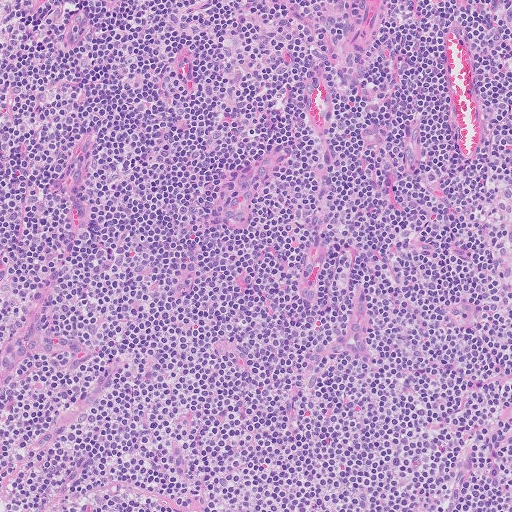
A 0.51-mm field of an H&E-stained sentinel lymph node from a breast-cancer patient (whole-slide image), shown at about 10×.